H&E-stained section of a sentinel lymph node (breast cancer), from a whole-slide image, viewed at about 10×: the field is about 0.5 mm across.
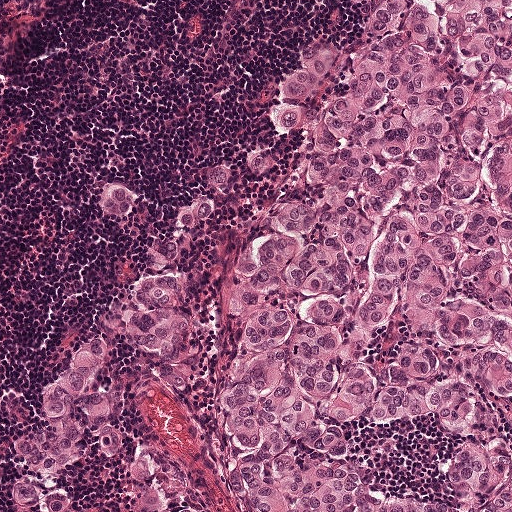
Tumour region outline (a closed clockwise path, crop pixels): (362, 0), (511, 0), (511, 511), (16, 511), (8, 463), (24, 411), (111, 282), (110, 260), (46, 229), (61, 195), (123, 184), (189, 195), (222, 209), (215, 240), (243, 211), (237, 140), (261, 84), (356, 19).
The annotated tumour makes up about 75% of the crop.